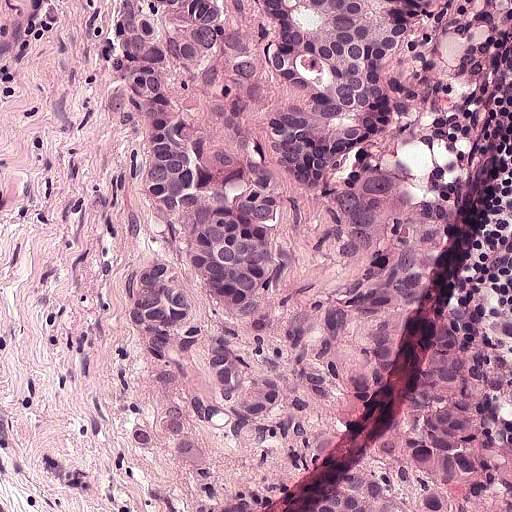
This is a crop of a whole-slide image: an H&E-stained breast-cancer sentinel lymph node section at roughly 20× magnification (the crop spans about 0.25 mm).
Question: Which parts of this field are metastatic tumour?
Answer: The outlined metastatic tumour's edge, as a closed clockwise path of 21 points: (433, 0), (392, 110), (392, 222), (478, 338), (510, 406), (511, 511), (175, 511), (131, 480), (126, 409), (138, 376), (231, 374), (274, 337), (260, 336), (210, 370), (114, 329), (148, 202), (130, 174), (124, 106), (96, 90), (96, 72), (135, 4).
The annotated tumour makes up about 60% of the crop.